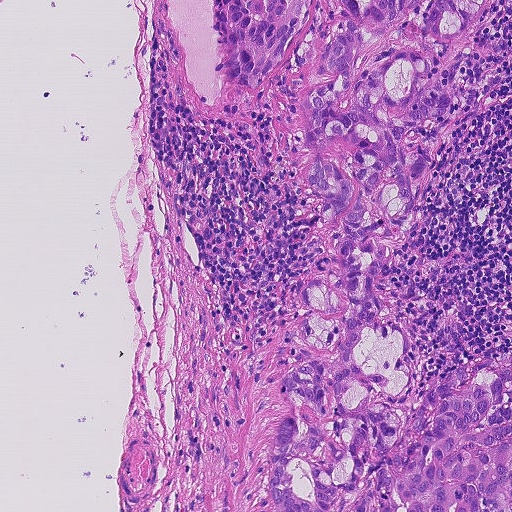
This is a crop of a whole-slide image: an H&E-stained breast-cancer sentinel lymph node section at roughly 10× magnification (the crop spans about 0.46 mm).
Question: Does this lymph node field contain metastatic tumour?
Answer: Yes.
Outlines of two tumour regions, largest first (closed clockwise paths, crop pixels): region 1: (335, 0), (511, 0), (511, 511), (276, 511), (265, 488), (290, 408), (280, 385), (302, 346), (292, 326), (307, 309), (294, 290), (327, 237), (323, 202), (305, 188), (294, 100), (309, 61), (342, 31); region 2: (212, 0), (312, 0), (305, 24), (284, 65), (269, 81), (248, 90), (228, 81), (218, 61).
About 45% of this field is tumour.